This is a crop of a whole-slide image: an H&E-stained breast-cancer sentinel lymph node section at roughly 20× magnification (the crop spans about 0.25 mm).
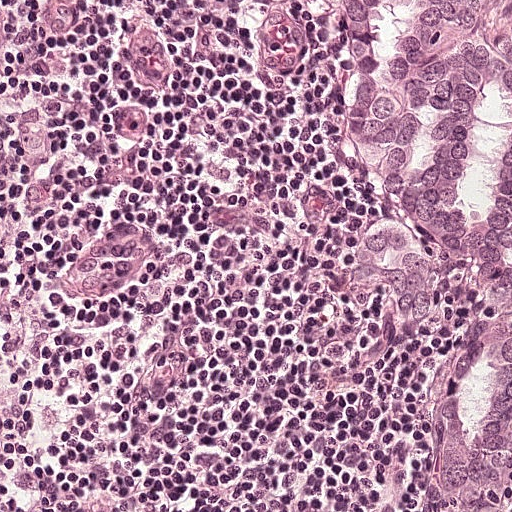
Question: Which parts of this field are metastatic tumour?
Answer: Tumour region outline (a closed clockwise path, crop pixels): (511, 0), (511, 485), (502, 506), (450, 502), (436, 344), (405, 340), (390, 307), (344, 264), (370, 183), (328, 111), (326, 33), (250, 2).
About 25% of the image area is annotated as tumour.